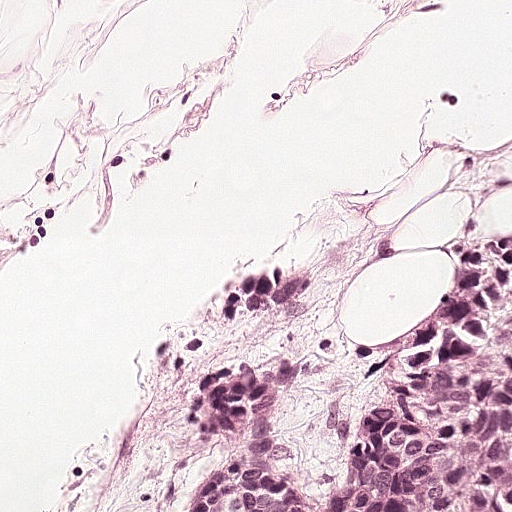
Lymph node section stained with H&E, from a whole-slide image of a breast-cancer sentinel node. Magnification about 20×, about 0.25 mm across the frame.
Tumour region outline (a closed clockwise path, crop pixels): (511, 228), (511, 511), (173, 511), (210, 439), (180, 416), (177, 396), (202, 360), (258, 340), (256, 316), (196, 300), (197, 274), (239, 250), (302, 254), (306, 286), (276, 409), (297, 455), (340, 478), (382, 374), (435, 300), (432, 270).
About 20% of the image area is annotated as tumour.